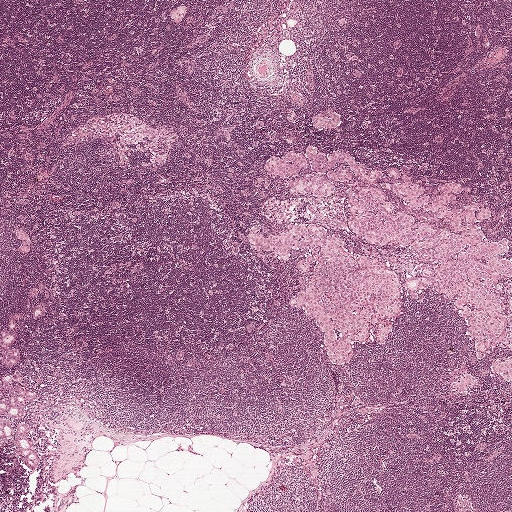
H&E-stained section of a sentinel lymph node (breast cancer), from a whole-slide image, viewed at about 2.5×: the field is about 2.0 mm across.
The eight largest tumour regions' boundaries, simplified and listed clockwise, largest first: region 1: (345, 150), (430, 194), (468, 187), (454, 208), (485, 204), (488, 237), (507, 239), (511, 258), (504, 336), (489, 356), (475, 357), (445, 299), (401, 288), (388, 340), (356, 343), (354, 363), (330, 365), (316, 324), (288, 300), (313, 277), (317, 261), (295, 267), (311, 249), (271, 262), (246, 248), (246, 226), (318, 225), (400, 279), (422, 261), (349, 232), (352, 186), (294, 197), (262, 171), (267, 157); region 2: (19, 370), (23, 376), (20, 385), (34, 390), (37, 398), (26, 409), (22, 417), (10, 418), (0, 415), (0, 379), (2, 376); region 3: (0, 417), (9, 421), (13, 433), (20, 423), (28, 424), (30, 427), (26, 439), (39, 453), (40, 462), (39, 467), (36, 470), (30, 470), (20, 457), (13, 439), (0, 438); region 4: (6, 328), (16, 336), (12, 346), (18, 347), (20, 350), (18, 364), (10, 367), (1, 364), (0, 331), (2, 329), (8, 331), (3, 329); region 5: (333, 111), (335, 111), (340, 118), (340, 121), (340, 123), (333, 127), (317, 129), (312, 123), (312, 115), (314, 113), (320, 112), (323, 114), (328, 115); region 6: (464, 373), (468, 373), (478, 380), (476, 387), (469, 388), (464, 394), (458, 394), (450, 389), (448, 384); region 7: (508, 357), (511, 359), (511, 381), (506, 381), (502, 377), (494, 374), (491, 371), (491, 365), (493, 359), (502, 359); region 8: (182, 4), (186, 5), (187, 6), (187, 10), (184, 19), (179, 24), (175, 24), (173, 20), (171, 20), (170, 15), (170, 11), (174, 6).
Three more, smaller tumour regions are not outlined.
About 15% of this field is tumour.